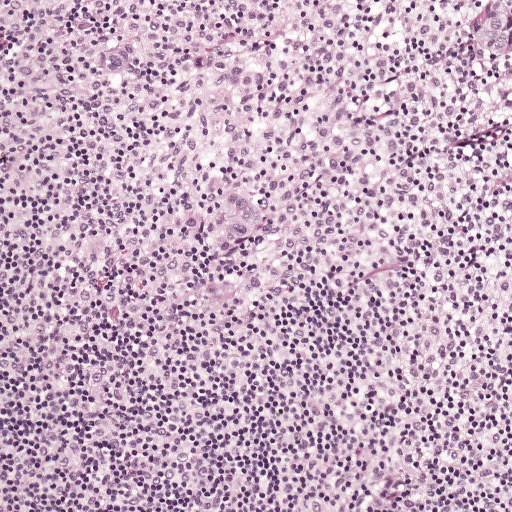
H&E-stained section of a sentinel lymph node (breast cancer), from a whole-slide image, viewed at about 10×: the field is about 0.5 mm across.
Three metastatic tumour regions, each outlined as a closed clockwise path in crop pixels (x, y), largest first: region 1: (227, 188), (253, 198), (275, 215), (275, 238), (259, 259), (232, 266), (206, 256), (213, 212); region 2: (480, 0), (511, 0), (511, 69), (501, 71), (474, 66), (454, 41), (461, 9); region 3: (120, 40), (136, 60), (116, 74), (89, 70), (92, 44).
About 5% of the image area is annotated as tumour.